Image:
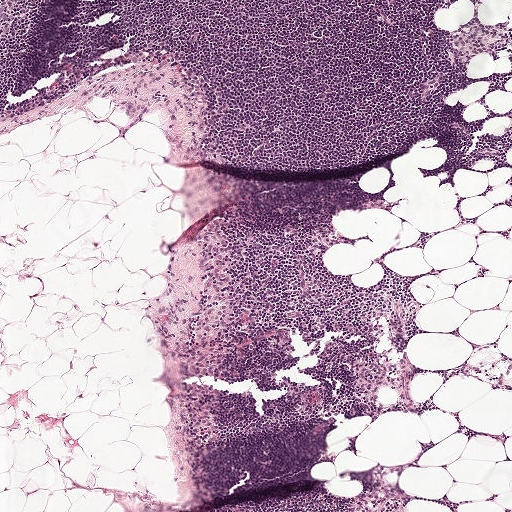
Lymph node section stained with H&E, from a whole-slide image of a breast-cancer sentinel node. Magnification about 5×, about 1 mm across the frame.
Question:
Is any metastatic breast cancer visible in this crop?
Answer:
No: no metastatic tumour is outlined anywhere in this field.